Question: 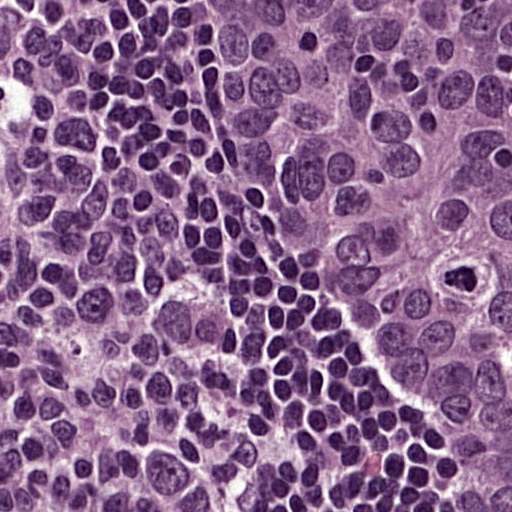
H&E-stained section of a sentinel lymph node (breast cancer), from a whole-slide image, viewed at about 40×: the field is about 0.12 mm across.
Estimate the proportion of this field that is metastatic tumour.

Choices:
 (A) none: no tumour is outlined
 (B) about 10% to 20%
 (C) about 25% to 45%
 (D) about 50% or more
 (E) about 5% or less

Answer: (C) about 25% to 45%
The outlined metastatic tumour's edge, as a closed clockwise path of 8 points: (195, 0), (511, 0), (511, 511), (446, 511), (410, 405), (298, 276), (208, 128), (186, 44).
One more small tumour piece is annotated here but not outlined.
About 45% of the field is tumour.